A 0.25-mm field of an H&E-stained sentinel lymph node from a breast-cancer patient (whole-slide image), shown at about 20×.
Question: 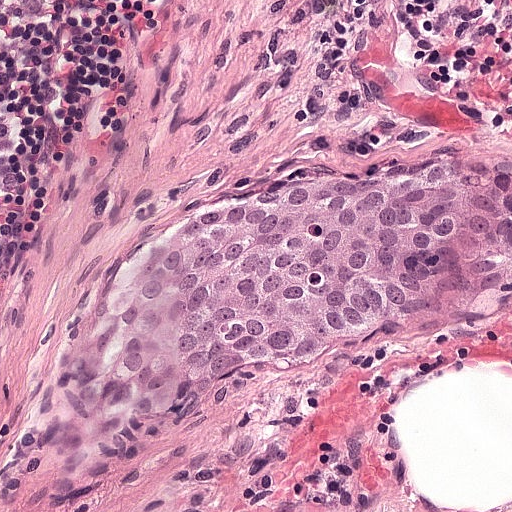
What fraction of the image area is metastatic tumour?

Choices:
 (A) about 50% or more
 (B) none: no tumour is outlined
 (C) about 5% or less
 (D) about 10% to 20%
 (E) about 25% to 45%

Answer: (E) about 25% to 45%
About 25% of the field is tumour.
One metastatic tumour region; its boundary, reduced to 14 corners and listed clockwise: (497, 152), (511, 158), (511, 254), (495, 286), (364, 344), (260, 368), (175, 410), (142, 439), (75, 442), (80, 366), (180, 226), (260, 204), (330, 168), (416, 174).